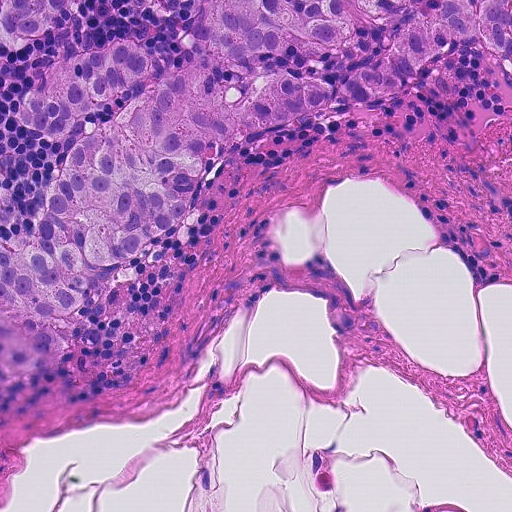
H&E-stained section of a sentinel lymph node (breast cancer), from a whole-slide image, viewed at about 20×: the field is about 0.23 mm across.
This field holds annotated metastatic tumour.
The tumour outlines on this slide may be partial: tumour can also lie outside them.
Outlines of two tumour regions, largest first (closed clockwise paths, crop pixels): region 1: (192, 0), (511, 0), (511, 73), (466, 42), (405, 86), (258, 134), (90, 300), (57, 370), (0, 406), (0, 234), (27, 240), (83, 121), (66, 144), (29, 142), (10, 110), (28, 76), (96, 42), (134, 41), (157, 72), (197, 34); region 2: (0, 0), (77, 0), (80, 16), (46, 36), (10, 47), (0, 29).
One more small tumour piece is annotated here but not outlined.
About 30% of the image area is annotated as tumour.